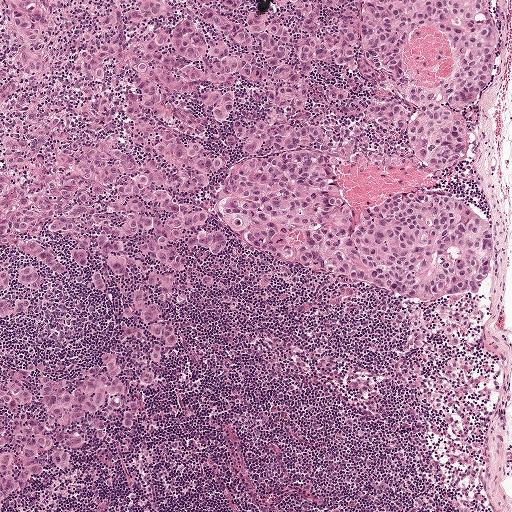
Lymph node section stained with H&E, from a whole-slide image of a breast-cancer sentinel node. Magnification about 5×, about 1 mm across the frame.
Tumour region outline (a closed clockwise path, crop pixels): (0, 0), (494, 0), (500, 78), (463, 177), (498, 228), (488, 294), (452, 313), (405, 313), (235, 257), (216, 291), (178, 314), (184, 344), (141, 439), (7, 511).
About 65% of this field is tumour.